A 1-mm field of an H&E-stained sentinel lymph node from a breast-cancer patient (whole-slide image), shown at about 5×.
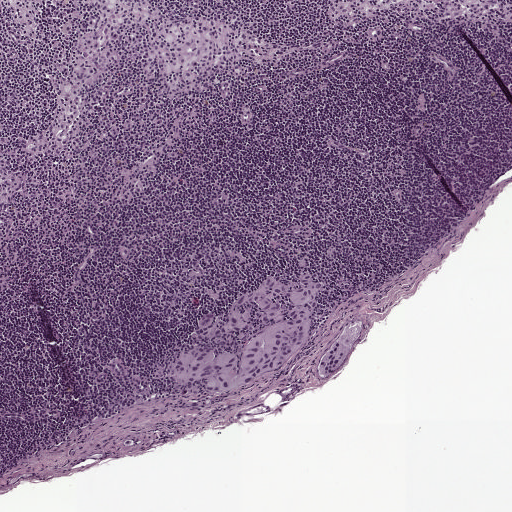
Boundaries of two metastatic tumour regions, simplified and listed clockwise, largest first: region 1: (309, 271), (313, 279), (326, 281), (316, 296), (318, 307), (313, 310), (308, 340), (288, 368), (257, 384), (223, 392), (201, 388), (201, 380), (190, 387), (157, 380), (150, 371), (172, 361), (202, 313), (214, 313), (214, 322), (224, 321), (235, 301), (274, 277), (297, 282); region 2: (356, 322), (359, 329), (349, 349), (346, 361), (329, 375), (317, 372), (318, 361), (342, 336), (348, 324).
The annotated tumour makes up about 5% of the crop.